Question: 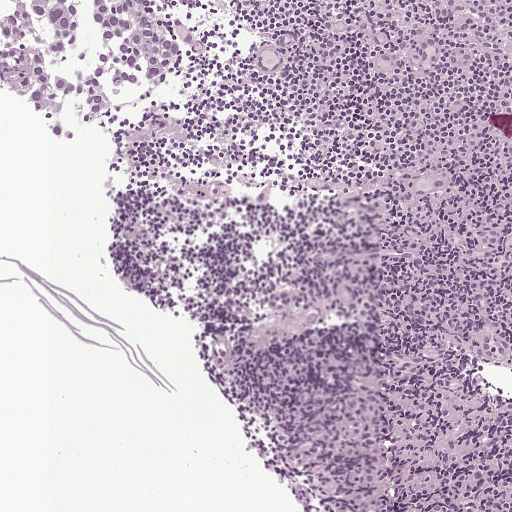
Lymph node section stained with H&E, from a whole-slide image of a breast-cancer sentinel node. Magnification about 10×, about 0.5 mm across the frame.
About how much of this crop is taken up by metastatic carcinoma?

Choices:
 (A) about 10% to 20%
 (B) none: no tumour is outlined
 (C) about 50% or more
 (D) about 25% to 45%
 (E) about 5% or less

Answer: (A) about 10% to 20%
About 10% of the field is tumour.
One metastatic tumour region; its boundary, reduced to 11 corners and listed clockwise: (0, 0), (147, 0), (179, 46), (180, 70), (152, 105), (77, 144), (55, 143), (35, 133), (18, 119), (11, 97), (0, 97).